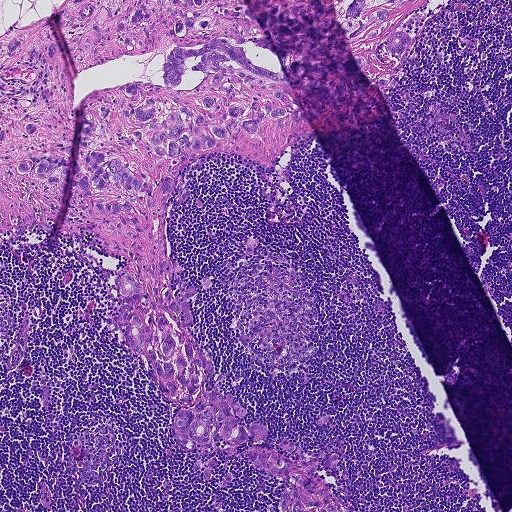
Lymph node section stained with H&E, from a whole-slide image of a breast-cancer sentinel node. Magnification about 5×, about 0.93 mm across the frame.
This field holds annotated metastatic tumour.
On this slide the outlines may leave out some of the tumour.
Boundaries of two metastatic tumour regions, simplified and listed clockwise, largest first: region 1: (64, 0), (427, 0), (384, 121), (306, 134), (272, 169), (195, 156), (168, 202), (174, 295), (213, 281), (188, 328), (208, 390), (263, 424), (263, 445), (313, 454), (345, 511), (281, 511), (294, 483), (178, 444), (182, 408), (116, 324), (130, 260), (35, 220), (4, 231), (10, 28); region 2: (253, 237), (257, 242), (256, 250), (251, 254), (245, 250), (246, 240).
About 35% of the image area is annotated as tumour.